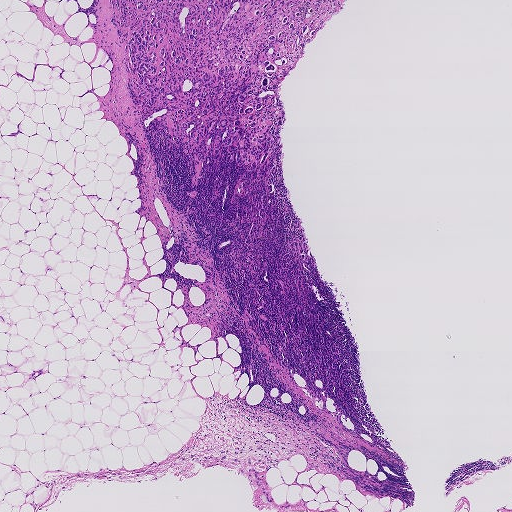
This is a crop of a whole-slide image: an H&E-stained breast-cancer sentinel lymph node section at roughly 2.5× magnification (the crop spans about 1.9 mm).
One metastatic tumour region; its boundary, reduced to 24 corners and listed clockwise: (347, 0), (304, 47), (278, 87), (286, 119), (283, 144), (270, 191), (276, 203), (264, 219), (246, 223), (241, 218), (246, 200), (235, 187), (250, 165), (242, 166), (236, 155), (227, 162), (208, 151), (202, 160), (185, 154), (166, 136), (166, 109), (148, 107), (134, 94), (122, 2).
About 10% of the image area is annotated as tumour.